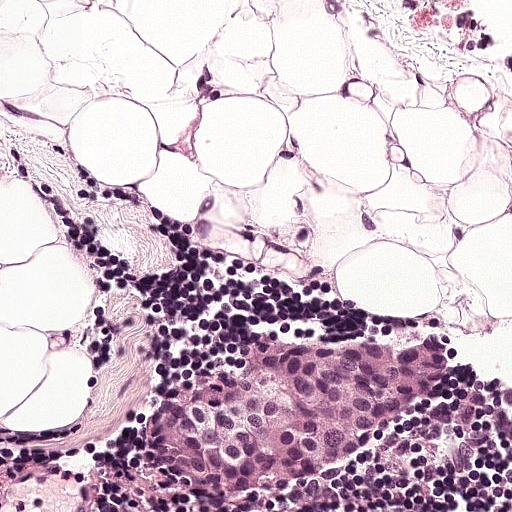
A 0.25-mm field of an H&E-stained sentinel lymph node from a breast-cancer patient (whole-slide image), shown at about 20×.
Tumour region outline (a closed clockwise path, crop pixels): (286, 314), (365, 330), (434, 326), (463, 346), (456, 381), (423, 420), (364, 459), (274, 498), (156, 494), (122, 484), (109, 465), (115, 440), (165, 390), (250, 350), (252, 330).
About 15% of the image area is annotated as tumour.